Question: 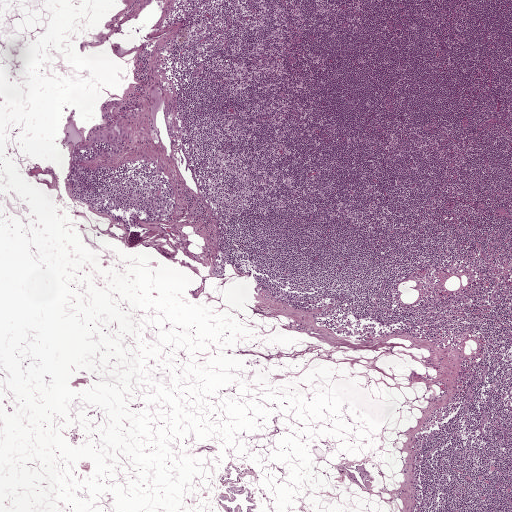
Which magnification is this H&E lymph node field most likely shown at?

Choices:
 (A) about 10×
 (B) about 2.5×
 (C) about 20×
 (D) about 5×
 (E) about 40×

Answer: (B) about 2.5×
H&E-stained section of a sentinel lymph node (breast cancer), from a whole-slide image, viewed at about 2.5×: the field is about 2.0 mm across.